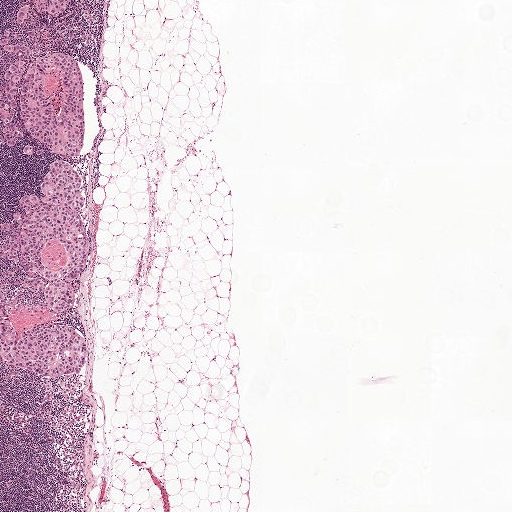
Lymph node section stained with H&E, from a whole-slide image of a breast-cancer sentinel node. Magnification about 2.5×, about 2.0 mm across the frame.
Metastatic tumour outline, simplified to 20 points and listed clockwise in crop pixels (x, y): (21, 0), (77, 0), (61, 19), (32, 19), (28, 28), (39, 38), (35, 52), (62, 52), (76, 61), (87, 91), (76, 168), (86, 193), (90, 266), (71, 319), (88, 337), (90, 365), (66, 383), (41, 383), (0, 367), (0, 36).
The annotated tumour makes up about 10% of the crop.